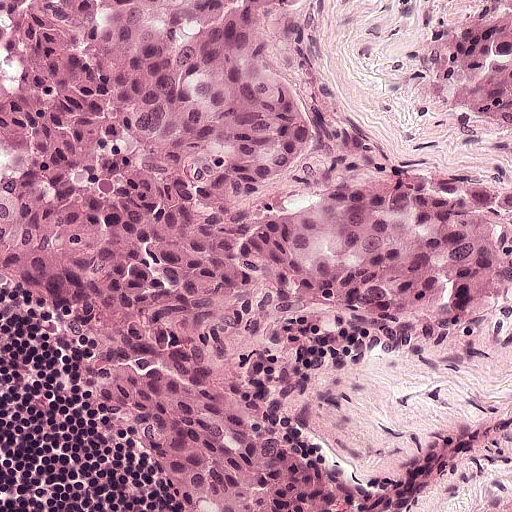
A 0.25-mm field of an H&E-stained sentinel lymph node from a breast-cancer patient (whole-slide image), shown at about 20×.
Three metastatic tumour regions, each outlined as a closed clockwise path in crop pixels (x, y), largest first: region 1: (0, 0), (314, 0), (290, 50), (332, 127), (375, 176), (477, 217), (508, 258), (504, 288), (459, 312), (402, 316), (362, 301), (277, 330), (277, 398), (346, 511), (181, 511), (88, 407), (40, 320), (1, 302); region 2: (511, 0), (511, 137), (504, 139), (490, 138), (461, 122), (440, 90), (440, 62), (459, 24), (490, 2); region 3: (511, 483), (511, 511), (492, 511), (494, 507), (495, 507), (496, 500), (498, 498), (500, 494), (502, 494), (502, 492), (505, 490), (505, 489), (510, 486).
About 65% of the image area is annotated as tumour.